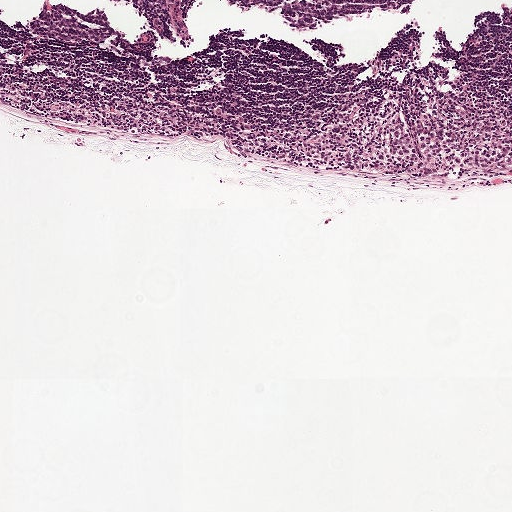
This is a crop of a whole-slide image: an H&E-stained breast-cancer sentinel lymph node section at roughly 5× magnification (the crop spans about 1 mm).
The outlined metastatic tumour's edge, as a closed clockwise path of 14 points: (379, 95), (409, 97), (430, 110), (476, 103), (511, 115), (511, 182), (508, 182), (335, 172), (280, 158), (266, 139), (267, 129), (278, 121), (301, 120), (344, 102).
Tumour covers about 5% of the frame.